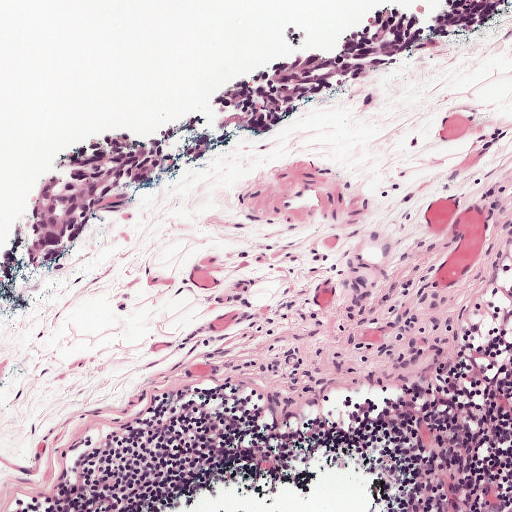
A 0.5-mm field of an H&E-stained sentinel lymph node from a breast-cancer patient (whole-slide image), shown at about 10×.
One metastatic tumour region; its boundary, reduced to 12 corners and listed clockwise: (503, 0), (497, 18), (324, 96), (277, 130), (249, 132), (113, 213), (73, 254), (0, 285), (0, 240), (28, 192), (74, 141), (376, 6).
The annotated tumour makes up about 15% of the crop.